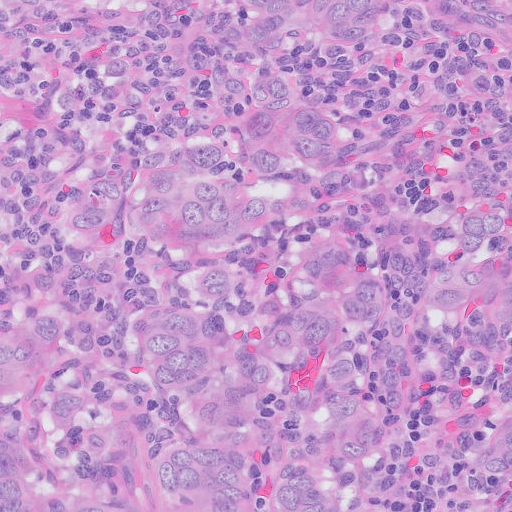
H&E-stained section of a sentinel lymph node (breast cancer), from a whole-slide image, viewed at about 20×: the field is about 0.26 mm across.
One metastatic tumour region; its boundary, reduced to 11 corners and listed clockwise: (0, 0), (511, 0), (511, 511), (0, 511), (0, 269), (69, 228), (82, 197), (80, 97), (114, 38), (81, 28), (0, 44).
Tumour covers about 95% of the frame.